Lymph node section stained with H&E, from a whole-slide image of a breast-cancer sentinel node. Magnification about 10×, about 0.46 mm across the frame.
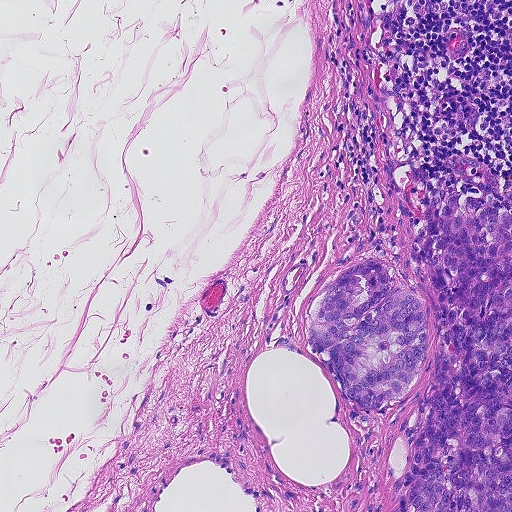
Question: Where is the metastatic tumour in this field? Give each region's outline as (x, y) pixel points.
Answer: Two metastatic tumour regions, each outlined as a closed clockwise path in crop pixels (x, y), largest first: region 1: (509, 212), (511, 511), (393, 511), (413, 454), (400, 425), (404, 419), (412, 426), (419, 422), (438, 340), (432, 272), (409, 256), (411, 248), (434, 218), (480, 221); region 2: (360, 260), (386, 263), (399, 285), (420, 300), (426, 311), (428, 337), (419, 375), (399, 409), (366, 410), (345, 396), (323, 363), (312, 355), (306, 330), (308, 317), (331, 284).
The annotated tumour makes up about 15% of the crop.